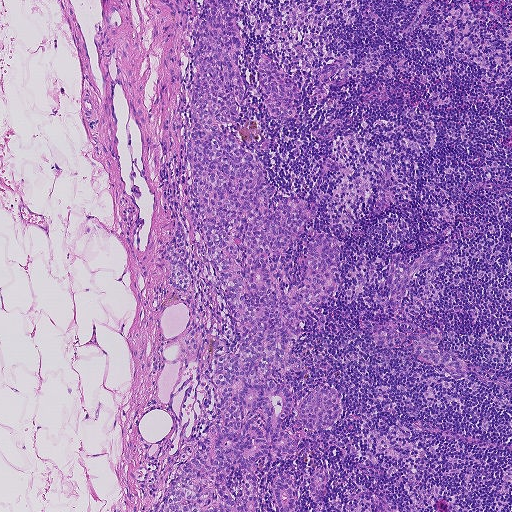
This is a crop of a whole-slide image: an H&E-stained breast-cancer sentinel lymph node section at roughly 5× magnification (the crop spans about 0.93 mm).
One metastatic tumour region; its boundary, reduced to 33 corners and listed clockwise: (204, 0), (233, 0), (242, 77), (257, 86), (263, 52), (302, 93), (280, 122), (248, 87), (240, 114), (265, 130), (274, 197), (318, 208), (289, 282), (314, 228), (342, 248), (285, 380), (296, 404), (342, 398), (326, 429), (295, 407), (280, 429), (298, 511), (278, 511), (273, 454), (252, 469), (263, 511), (151, 511), (237, 330), (199, 234), (190, 289), (154, 260), (177, 216), (189, 230).
Tumour covers about 20% of the frame.